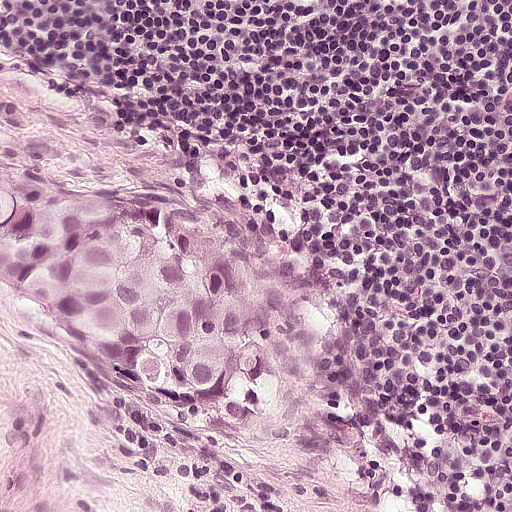
This is a crop of a whole-slide image: an H&E-stained breast-cancer sentinel lymph node section at roughly 20× magnification (the crop spans about 0.25 mm).
Question: Where is the metastatic tumour in this field? Give each region's outline as (x, y) pixel points.
Answer: One metastatic tumour region; its boundary, reduced to 16 corners and listed clockwise: (0, 178), (150, 218), (205, 255), (208, 266), (242, 280), (246, 292), (271, 302), (285, 328), (282, 380), (268, 412), (220, 441), (198, 441), (154, 416), (110, 354), (84, 336), (0, 321).
The annotated tumour makes up about 15% of the crop.